Question: 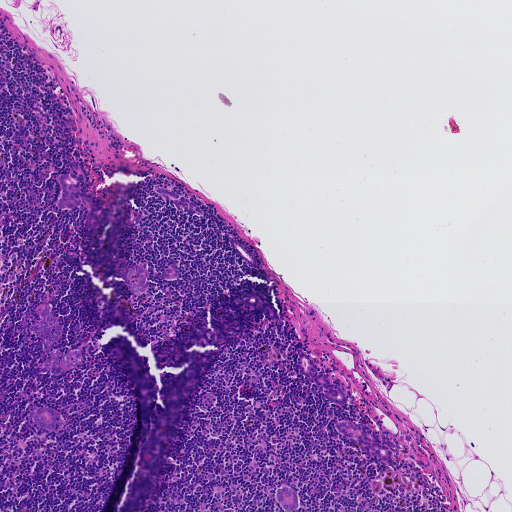
A 0.93-mm field of an H&E-stained sentinel lymph node from a breast-cancer patient (whole-slide image), shown at about 5×.
Roughly what share of this field is metastatic tumour?

Choices:
 (A) about 25% to 45%
 (B) about 50% or more
 (C) about 10% to 20%
 (D) none: no tumour is outlined
 (E) about 5% or less

Answer: (E) about 5% or less
The eight largest tumour regions' boundaries, simplified and listed clockwise, largest first: region 1: (46, 304), (51, 304), (62, 327), (62, 332), (52, 349), (61, 352), (62, 357), (79, 347), (82, 352), (82, 362), (60, 374), (46, 373), (42, 364), (54, 354), (49, 351), (45, 353), (39, 339), (31, 332), (30, 326), (38, 320), (40, 316), (39, 311); region 2: (74, 161), (79, 162), (82, 166), (87, 187), (97, 198), (98, 208), (96, 218), (98, 222), (98, 227), (93, 228), (87, 227), (84, 223), (87, 208), (84, 204), (75, 208), (60, 209), (57, 205), (61, 191), (57, 176), (70, 170), (70, 164); region 3: (338, 421), (343, 421), (363, 424), (373, 435), (394, 440), (399, 448), (396, 462), (392, 465), (387, 464), (380, 458), (364, 454), (340, 432), (334, 424); region 4: (297, 348), (302, 348), (314, 358), (320, 371), (326, 373), (332, 382), (345, 390), (347, 394), (346, 404), (341, 405), (327, 399), (310, 378), (299, 372), (300, 357), (297, 353); region 5: (144, 261), (149, 264), (150, 268), (146, 292), (142, 295), (132, 294), (127, 286), (122, 272); region 6: (44, 406), (54, 409), (65, 419), (65, 424), (62, 428), (51, 430), (36, 425), (30, 418), (31, 412); region 7: (158, 186), (174, 191), (197, 204), (203, 212), (200, 213), (179, 209), (163, 199), (154, 188); region 8: (283, 486), (288, 487), (297, 492), (299, 504), (293, 511), (284, 511), (280, 507), (276, 492).
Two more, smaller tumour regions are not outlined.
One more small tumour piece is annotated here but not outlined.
About 5% of the field is tumour.